This is a crop of a whole-slide image: an H&E-stained breast-cancer sentinel lymph node section at roughly 5× magnification (the crop spans about 0.93 mm).
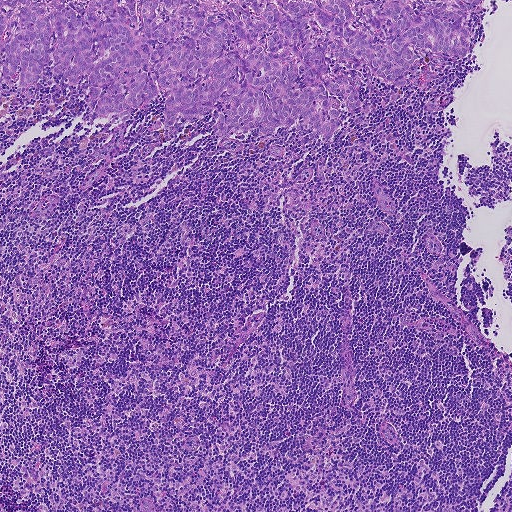
Metastatic tumour outline, simplified to 23 points and listed clockwise in crop pixels (x, y): (0, 0), (482, 0), (457, 63), (420, 88), (372, 76), (372, 101), (366, 78), (325, 148), (254, 129), (228, 135), (245, 148), (233, 153), (209, 114), (142, 158), (167, 93), (130, 117), (122, 151), (82, 191), (106, 160), (87, 153), (105, 119), (33, 113), (1, 80).
About 20% of this field is tumour.